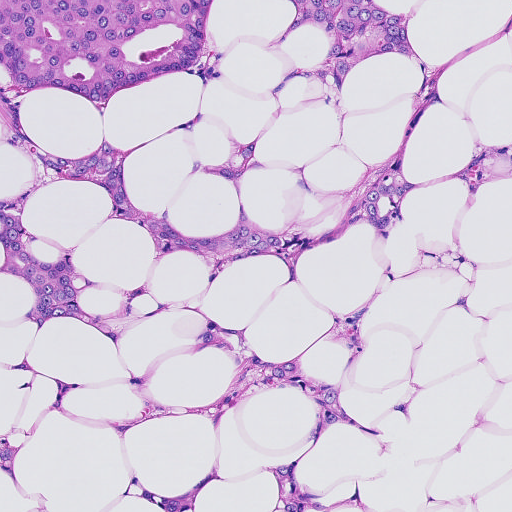
A 0.46-mm field of an H&E-stained sentinel lymph node from a breast-cancer patient (whole-slide image), shown at about 10×.
Outlines of four tumour regions, largest first (closed clockwise paths, crop pixels): region 1: (0, 0), (214, 0), (197, 67), (119, 92), (104, 107), (74, 92), (48, 87), (14, 94), (0, 84); region 2: (286, 0), (376, 0), (389, 10), (411, 14), (408, 25), (419, 57), (412, 58), (402, 52), (378, 54), (357, 64), (338, 87), (330, 79), (298, 72), (276, 95), (278, 84), (292, 66), (314, 64), (324, 57), (328, 46), (328, 35), (310, 22), (275, 48), (292, 18), (292, 6); region 3: (206, 320), (242, 336), (261, 359), (292, 361), (299, 374), (336, 386), (336, 417), (310, 454), (297, 464), (296, 479), (305, 508), (285, 511), (280, 510), (275, 463), (306, 454), (319, 428), (313, 399), (298, 384), (274, 382), (240, 367), (233, 353), (216, 348), (202, 334); region 4: (184, 496), (189, 508), (178, 511), (165, 511), (157, 504), (167, 498).
One more annotated tumour region covers about 10% of the frame and lies mostly in its top half.
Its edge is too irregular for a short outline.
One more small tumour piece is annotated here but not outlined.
Tumour covers about 20% of the frame.